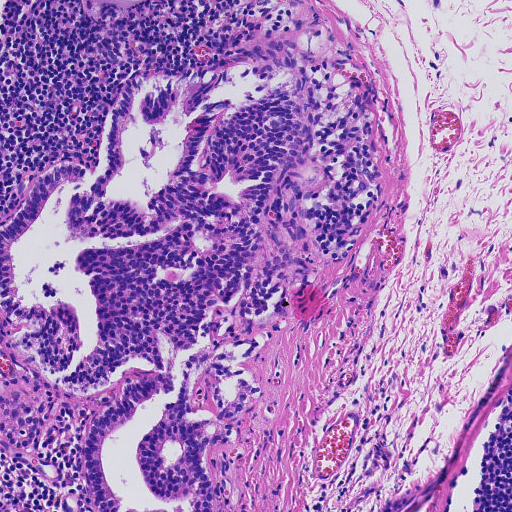
This is a crop of a whole-slide image: an H&E-stained breast-cancer sentinel lymph node section at roughly 10× magnification (the crop spans about 0.46 mm).
Boundaries of two metastatic tumour regions, simplified and listed clockwise, largest first: region 1: (304, 15), (297, 48), (328, 177), (312, 210), (318, 268), (306, 300), (238, 364), (262, 394), (237, 442), (206, 449), (213, 511), (97, 511), (87, 433), (122, 381), (156, 368), (132, 359), (112, 384), (67, 392), (14, 346), (0, 225), (58, 161), (94, 174), (135, 74), (204, 68); region 2: (16, 378), (36, 401), (42, 414), (42, 429), (33, 441), (20, 447), (6, 443), (0, 435), (0, 390).
About 40% of the image area is annotated as tumour.